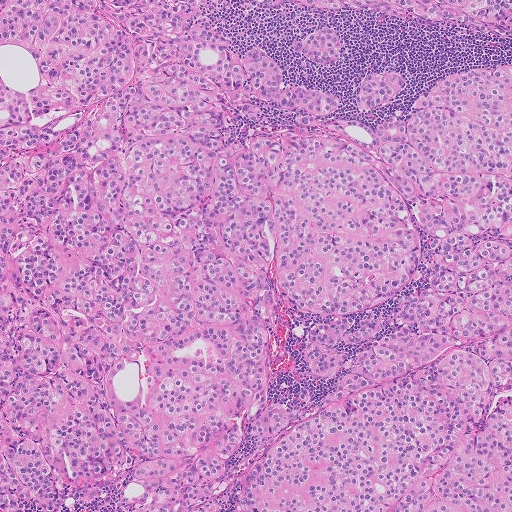
This is a crop of a whole-slide image: an H&E-stained breast-cancer sentinel lymph node section at roughly 5× magnification (the crop spans about 1.0 mm).
Question: Where is the metastatic tumour in this field?
Answer: Boundaries of three metastatic tumour regions, simplified and listed clockwise, largest first: region 1: (0, 0), (511, 0), (511, 36), (299, 13), (216, 16), (356, 113), (511, 60), (511, 511), (0, 511); region 2: (389, 64), (409, 75), (399, 101), (374, 112), (358, 112), (350, 96), (362, 70); region 3: (304, 29), (347, 32), (347, 59), (320, 66), (295, 56).
About 95% of this field is tumour.